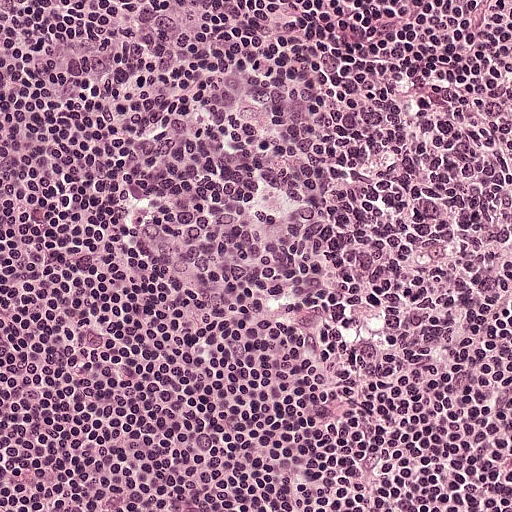
A 0.25-mm field of an H&E-stained sentinel lymph node from a breast-cancer patient (whole-slide image), shown at about 20×.
Question: Is any metastatic breast cancer visible in this crop?
Answer: No. No metastatic tumour is outlined in this field.